Question: 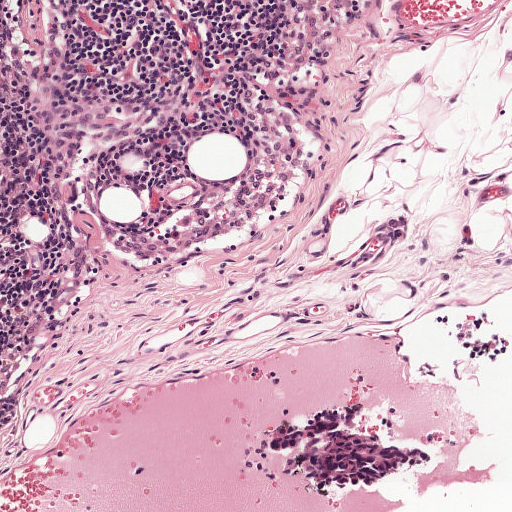
Lymph node section stained with H&E, from a whole-slide image of a breast-cancer sentinel node. Magnification about 10×, about 0.5 mm across the frame.
Roughly what share of this field is metastatic tumour?

Choices:
 (A) about 50% or more
 (B) about 10% to 20%
 (C) about 5% or less
 (D) about 25% to 45%
 (E) none: no tumour is outlined

Answer: (C) about 5% or less
About 5% of the field is tumour.
Outlines of two tumour regions, largest first (closed clockwise paths, crop pixels): region 1: (321, 404), (406, 404), (418, 425), (435, 432), (433, 466), (382, 487), (295, 492), (248, 469), (242, 460), (251, 438), (269, 418); region 2: (483, 334), (502, 335), (511, 346), (505, 359), (486, 364), (468, 359), (462, 342).